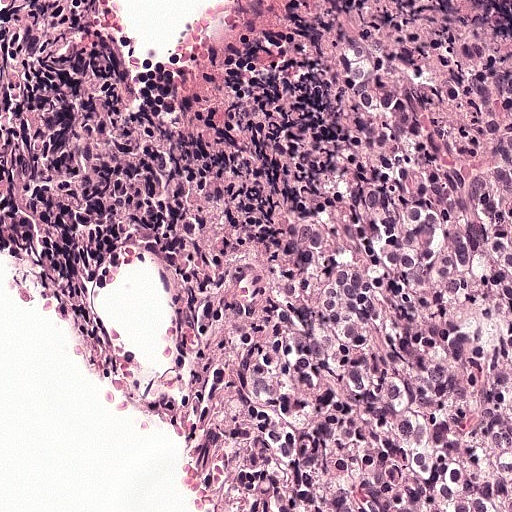
H&E-stained section of a sentinel lymph node (breast cancer), from a whole-slide image, viewed at about 20×: the field is about 0.25 mm across.
Metastatic tumour is annotated in this field.
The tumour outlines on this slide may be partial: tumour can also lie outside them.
Tumour region outline (a closed clockwise path, crop pixels): (287, 0), (426, 0), (508, 62), (511, 511), (251, 510), (212, 446), (210, 330), (285, 100).
About 50% of the image area is annotated as tumour.